Lymph node section stained with H&E, from a whole-slide image of a breast-cancer sentinel node. Magnification about 20×, about 0.23 mm across the frame.
Image:
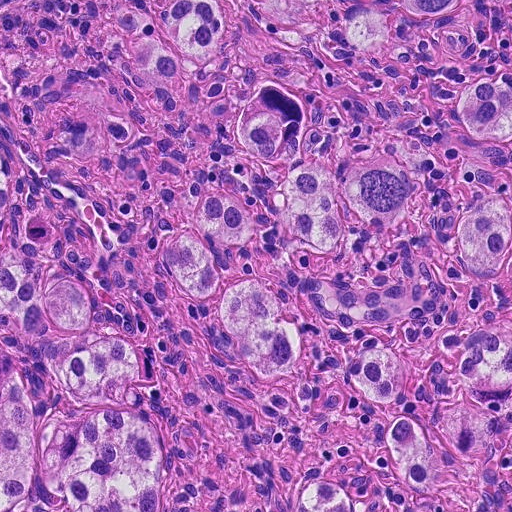
Question:
Which parts of this field are metastatic tumour?
Answer:
Outlines of six tumour regions, largest first (closed clockwise paths, crop pixels): region 1: (511, 77), (511, 260), (476, 274), (458, 254), (468, 203), (489, 190), (423, 186), (412, 236), (439, 280), (399, 343), (468, 314), (511, 319), (511, 470), (458, 454), (443, 499), (418, 495), (395, 481), (380, 432), (399, 414), (355, 384), (295, 432), (271, 424), (214, 307), (160, 259), (190, 174), (258, 204), (282, 169), (236, 140), (245, 94), (296, 88), (308, 161), (335, 170), (388, 143), (462, 156), (462, 83); region 2: (0, 252), (39, 260), (89, 290), (90, 318), (139, 346), (154, 372), (147, 400), (162, 458), (157, 511), (0, 511); region 3: (245, 0), (455, 0), (442, 12), (417, 16), (393, 5), (406, 37), (390, 58), (366, 64), (340, 64), (317, 49), (288, 46), (264, 32); region 4: (176, 0), (216, 0), (226, 6), (226, 31), (210, 53), (182, 56), (188, 76), (164, 81), (140, 72), (116, 28), (126, 4), (149, 16), (164, 38), (160, 14); region 5: (328, 480), (350, 494), (353, 511), (294, 511), (303, 486); region 6: (0, 148), (9, 168), (12, 198), (0, 214).
Tumour covers about 50% of the frame.